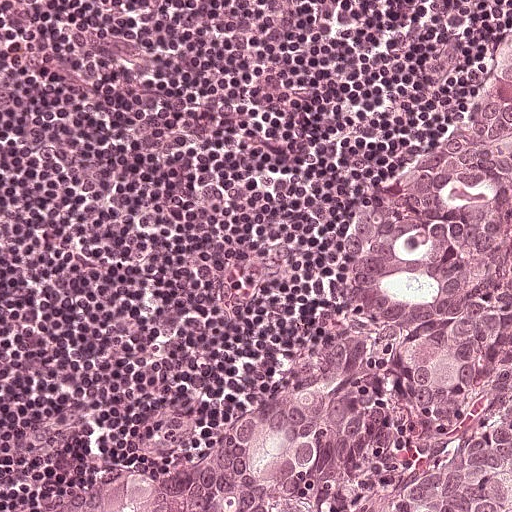
H&E-stained section of a sentinel lymph node (breast cancer), from a whole-slide image, viewed at about 20×: the field is about 0.25 mm across.
The outlined metastatic tumour's edge, as a closed clockwise path of 8 points: (509, 80), (511, 511), (63, 511), (102, 476), (202, 430), (292, 368), (341, 314), (438, 148).
About 30% of this field is tumour.